Lymph node section stained with H&E, from a whole-slide image of a breast-cancer sentinel node. Magnification about 2.5×, about 2.0 mm across the frame.
Question: 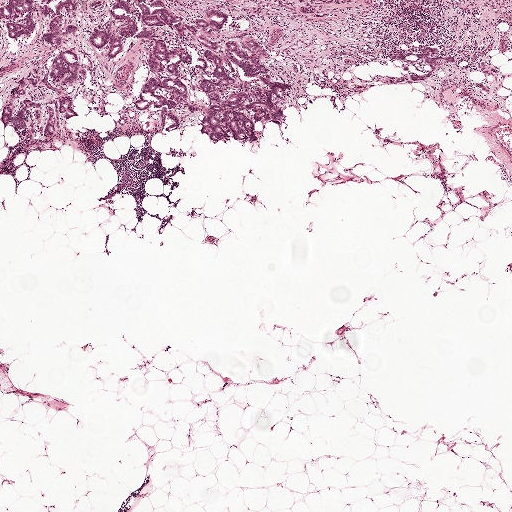
What fraction of the image area is metastatic tumour?

Choices:
 (A) none: no tumour is outlined
 (B) about 10% to 20%
 (C) about 50% or more
 (D) about 5% or less
 (E) about 25% to 45%

Answer: (D) about 5% or less
Outlines of the eight largest metastatic tumour regions, each a closed clockwise path in crop pixels (x, y), largest first: region 1: (246, 37), (268, 51), (262, 64), (275, 81), (293, 86), (283, 94), (286, 103), (276, 102), (284, 121), (261, 123), (253, 110), (238, 110), (252, 120), (256, 142), (231, 138), (216, 143), (199, 133), (208, 104), (200, 84), (213, 78), (195, 65), (208, 50), (198, 44), (203, 39), (220, 44), (219, 53), (211, 52), (236, 80), (222, 100), (246, 93), (258, 103), (255, 89), (269, 90), (260, 79), (246, 78), (226, 54), (225, 44), (233, 41), (251, 57); region 2: (143, 29), (156, 32), (172, 48), (189, 50), (194, 61), (190, 66), (183, 65), (178, 76), (197, 112), (188, 113), (178, 104), (171, 110), (181, 124), (168, 133), (160, 129), (160, 109), (150, 105), (141, 113), (131, 105), (143, 82), (154, 77), (147, 69), (152, 44), (135, 36); region 3: (111, 0), (161, 0), (176, 18), (185, 24), (205, 8), (224, 9), (228, 12), (228, 19), (220, 32), (208, 28), (199, 29), (198, 34), (185, 32), (183, 41), (170, 34), (163, 25), (142, 25), (134, 16), (138, 25), (137, 32), (133, 37), (126, 38), (123, 54), (113, 58), (104, 57), (91, 46), (89, 34), (95, 27), (116, 36), (125, 26), (111, 16), (113, 4); region 4: (74, 0), (71, 13), (66, 14), (59, 11), (59, 18), (61, 24), (73, 24), (76, 30), (55, 47), (50, 47), (39, 37), (44, 29), (46, 20), (40, 15), (40, 10), (46, 1); region 5: (36, 73), (42, 79), (37, 86), (28, 86), (26, 91), (14, 101), (12, 106), (13, 115), (16, 112), (15, 107), (23, 101), (31, 100), (42, 106), (28, 110), (25, 117), (28, 128), (21, 131), (13, 124), (2, 125), (1, 117), (11, 90), (27, 76); region 6: (429, 45), (437, 47), (440, 55), (452, 56), (455, 62), (438, 60), (428, 78), (422, 81), (413, 81), (403, 70), (401, 61), (392, 59), (391, 56), (400, 54), (412, 60), (416, 58), (416, 52), (421, 49), (423, 46); region 7: (62, 51), (71, 52), (78, 56), (81, 61), (79, 79), (68, 88), (52, 84), (49, 77), (50, 65), (55, 55); region 8: (7, 0), (33, 0), (32, 15), (34, 28), (32, 33), (15, 37), (7, 36), (5, 21), (22, 24), (26, 12), (8, 19), (1, 19), (0, 8).
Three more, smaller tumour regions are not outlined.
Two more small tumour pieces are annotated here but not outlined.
About 5% of the field is tumour.